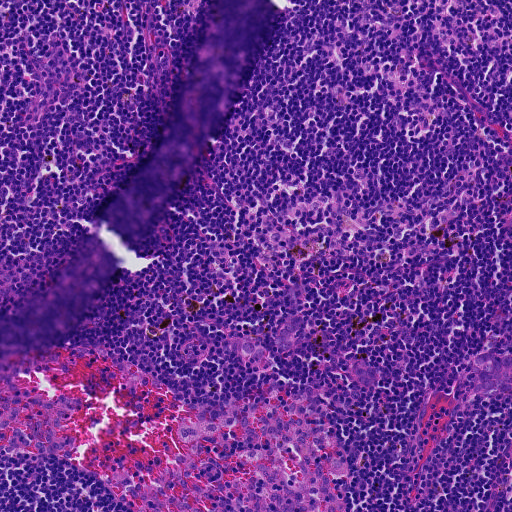
A 0.46-mm field of an H&E-stained sentinel lymph node from a breast-cancer patient (whole-slide image), shown at about 10×.
Outlines of two tumour regions, largest first (closed clockwise paths, crop pixels): region 1: (481, 352), (502, 356), (511, 352), (511, 393), (480, 396), (468, 376), (472, 367), (472, 357); region 2: (301, 314), (301, 324), (298, 333), (290, 339), (291, 348), (277, 348), (275, 339), (277, 329), (292, 315).
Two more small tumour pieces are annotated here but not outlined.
Tumour covers under 5% of the frame.